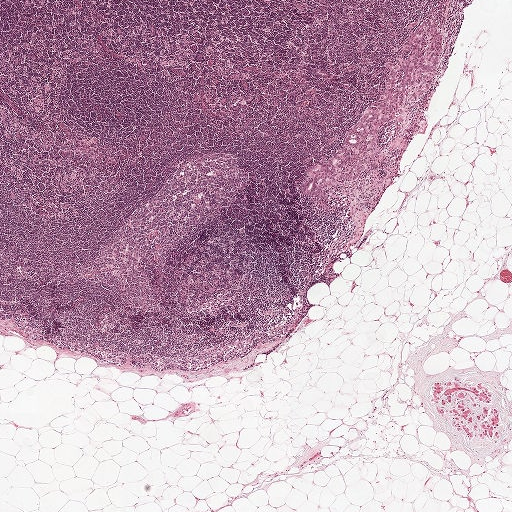
This is a crop of a whole-slide image: an H&E-stained breast-cancer sentinel lymph node section at roughly 2.5× magnification (the crop spans about 2.0 mm).
Question: Where is the metastatic tumour in this field?
Answer: Tumour region outline (a closed clockwise path, crop pixels): (434, 19), (444, 29), (441, 73), (434, 91), (413, 104), (412, 118), (406, 126), (398, 129), (393, 121), (380, 129), (378, 141), (382, 155), (359, 183), (318, 196), (302, 196), (298, 191), (309, 168), (338, 151), (356, 124), (375, 106), (384, 84), (386, 63), (398, 58), (423, 20).
About 5% of the image area is annotated as tumour.